This is a crop of a whole-slide image: an H&E-stained breast-cancer sentinel lymph node section at roughly 10× magnification (the crop spans about 0.5 mm).
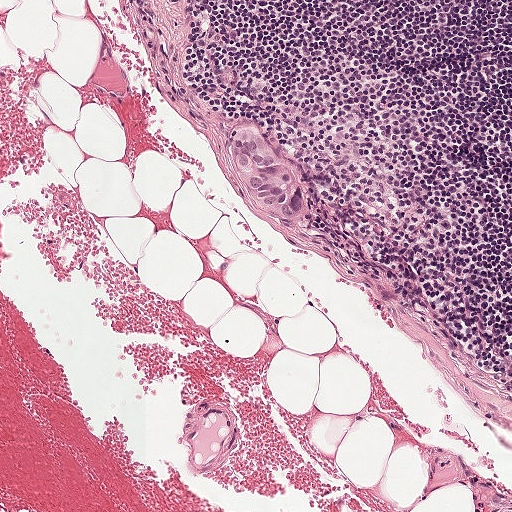
Metastatic tumour is annotated in this field.
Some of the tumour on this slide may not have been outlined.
Metastatic tumour outline, simplified to 12 points and listed clockwise in crop pixels (x, y): (247, 118), (264, 124), (298, 167), (305, 187), (305, 202), (298, 220), (286, 221), (276, 219), (242, 195), (236, 172), (226, 153), (229, 130).
The annotated tumour makes up under 5% of the crop.